H&E-stained section of a sentinel lymph node (breast cancer), from a whole-slide image, viewed at about 10×: the field is about 0.5 mm across.
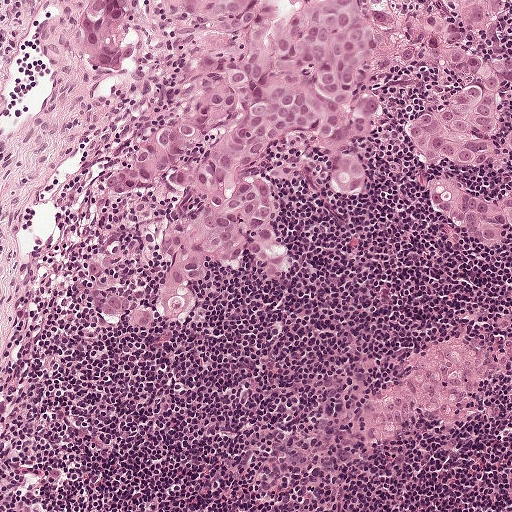
Metastatic tumour is annotated in this field.
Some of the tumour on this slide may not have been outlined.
Boundaries of three metastatic tumour regions, simplified and listed clockwise, largest first: region 1: (181, 0), (511, 0), (511, 163), (415, 145), (415, 115), (459, 81), (413, 65), (364, 150), (374, 196), (332, 192), (317, 168), (288, 178), (280, 282), (243, 247), (210, 320), (119, 327), (84, 274), (148, 213), (110, 186), (171, 114); region 2: (444, 180), (472, 185), (510, 200), (511, 241), (502, 246), (486, 247), (474, 243), (466, 233), (456, 227), (446, 213), (433, 206), (431, 191), (435, 182); region 3: (89, 0), (133, 0), (134, 3), (135, 19), (126, 50), (125, 64), (115, 73), (104, 72), (82, 48), (84, 16).
The annotated tumour makes up about 30% of the crop.